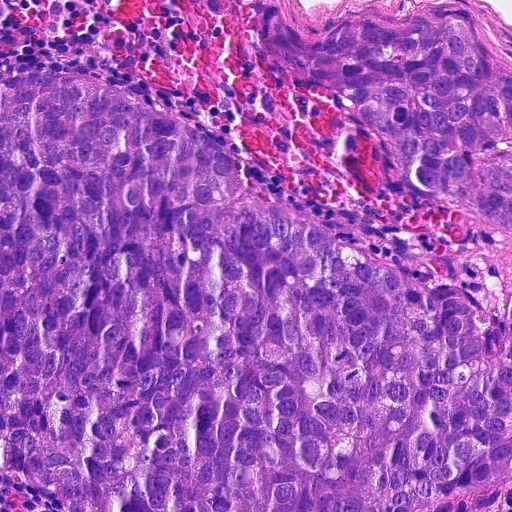
This is a crop of a whole-slide image: an H&E-stained breast-cancer sentinel lymph node section at roughly 20× magnification (the crop spans about 0.23 mm).
Two metastatic tumour regions, each outlined as a closed clockwise path in crop pixels (x, y), largest first: region 1: (0, 71), (64, 72), (166, 108), (486, 319), (511, 290), (511, 508), (490, 490), (444, 511), (66, 511), (6, 483); region 2: (271, 6), (310, 40), (354, 10), (406, 14), (458, 6), (486, 52), (511, 66), (511, 225), (488, 229), (439, 206), (398, 172), (352, 111), (261, 58).
Tumour covers about 75% of the frame.